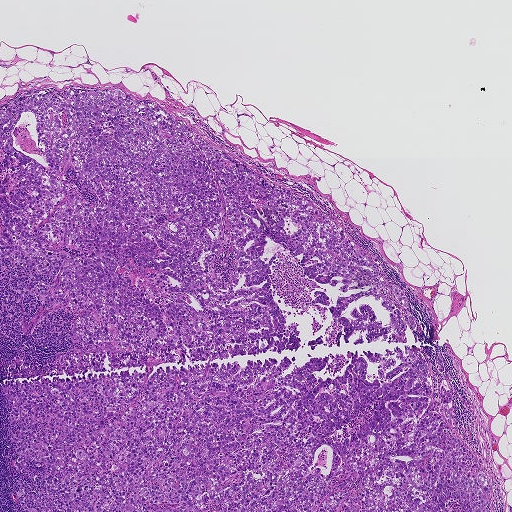
This is a crop of a whole-slide image: an H&E-stained breast-cancer sentinel lymph node section at roughly 2.5× magnification (the crop spans about 1.9 mm).
One metastatic tumour region; its boundary, reduced to 23 corners and listed clockwise: (154, 102), (376, 257), (406, 342), (313, 350), (328, 308), (370, 286), (314, 280), (314, 335), (274, 295), (299, 346), (3, 380), (348, 350), (373, 382), (416, 348), (491, 511), (25, 511), (33, 480), (8, 435), (0, 382), (9, 360), (99, 345), (3, 257), (0, 108).
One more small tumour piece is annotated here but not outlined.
About 55% of this field is tumour.